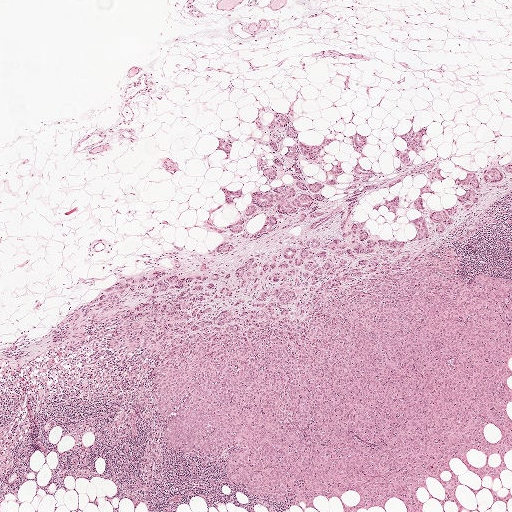
This is a crop of a whole-slide image: an H&E-stained breast-cancer sentinel lymph node section at roughly 2.5× magnification (the crop spans about 2.0 mm).
Question: Where is the metastatic tumour in this field? Give each region's outline as (x, y) pixel points.
Answer: Three metastatic tumour regions, each outlined as a closed clockwise path in crop pixels (x, y), largest first: region 1: (280, 109), (333, 137), (342, 173), (300, 160), (329, 199), (347, 191), (356, 131), (384, 179), (427, 126), (407, 153), (438, 156), (434, 210), (460, 166), (511, 161), (421, 240), (418, 210), (372, 206), (397, 196), (414, 207), (423, 173), (351, 212), (397, 256), (511, 278), (511, 471), (448, 466), (511, 499), (252, 496), (234, 446), (162, 443), (156, 361), (108, 351), (91, 298), (218, 268), (251, 191), (292, 180), (257, 170); region 2: (221, 186), (228, 189), (235, 189), (241, 187), (243, 193), (240, 196), (235, 197), (235, 198), (237, 199), (233, 203), (226, 203), (224, 196), (222, 191), (220, 190); region 3: (220, 136), (230, 139), (231, 145), (230, 150), (227, 154), (221, 150), (216, 150), (218, 145), (217, 137).
Tumour covers about 40% of the frame.